A 0.46-mm field of an H&E-stained sentinel lymph node from a breast-cancer patient (whole-slide image), shown at about 10×.
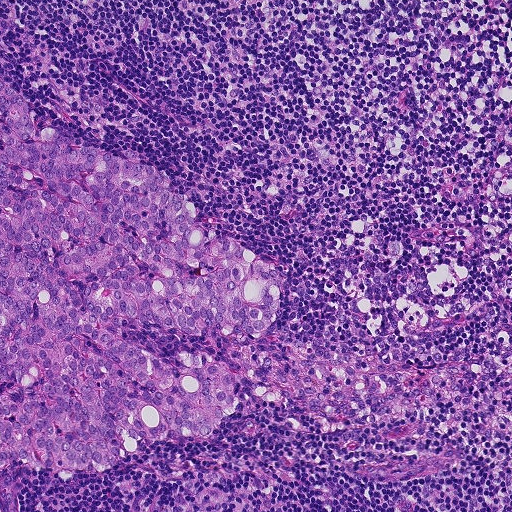
The outlined metastatic tumour's edge, as a closed clockwise path of 14 points: (0, 67), (32, 116), (163, 174), (200, 220), (284, 277), (280, 318), (251, 346), (254, 366), (212, 434), (153, 441), (102, 476), (42, 469), (15, 511), (0, 511).
Tumour covers about 30% of the frame.